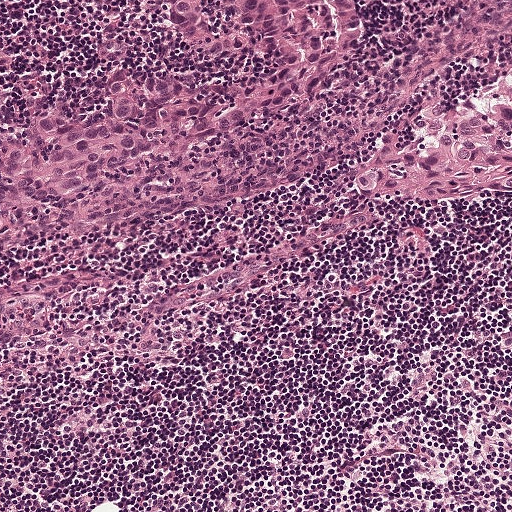
This is a crop of a whole-slide image: an H&E-stained breast-cancer sentinel lymph node section at roughly 10× magnification (the crop spans about 0.5 mm).
Outlines of two tumour regions, largest first (closed clockwise paths, crop pixels): region 1: (0, 0), (352, 0), (358, 50), (338, 82), (2, 222); region 2: (511, 63), (511, 193), (479, 191), (458, 199), (376, 201), (343, 191), (341, 166), (351, 147), (415, 100), (465, 86), (491, 86), (492, 76).
About 25% of this field is tumour.